Question: 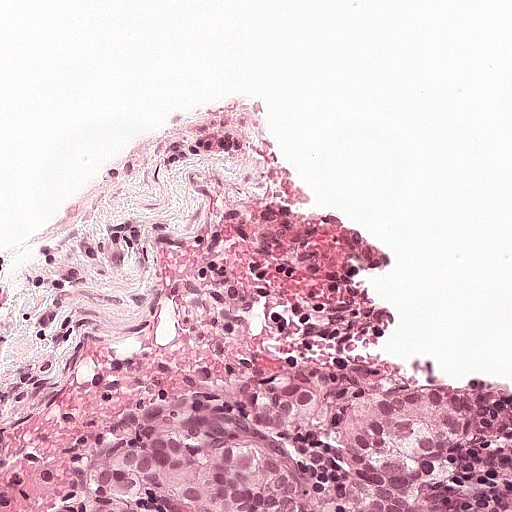
This is a crop of a whole-slide image: an H&E-stained breast-cancer sentinel lymph node section at roughly 20× magnification (the crop spans about 0.25 mm).
What fraction of the image area is metastatic tumour?

Choices:
 (A) about 50% or more
 (B) about 10% to 20%
 (C) none: no tumour is outlined
 (D) about 25% to 45%
 (E) about 5% or less

Answer: (B) about 10% to 20%
About 15% of the field is tumour.
Metastatic tumour outline, simplified to 23 points and listed clockwise in crop pixels (x, y): (346, 364), (414, 387), (455, 388), (475, 410), (473, 442), (460, 450), (452, 482), (432, 486), (435, 511), (202, 511), (170, 495), (149, 498), (150, 510), (81, 511), (110, 422), (184, 388), (242, 400), (252, 421), (324, 488), (346, 484), (342, 456), (260, 400), (265, 373).